Question: 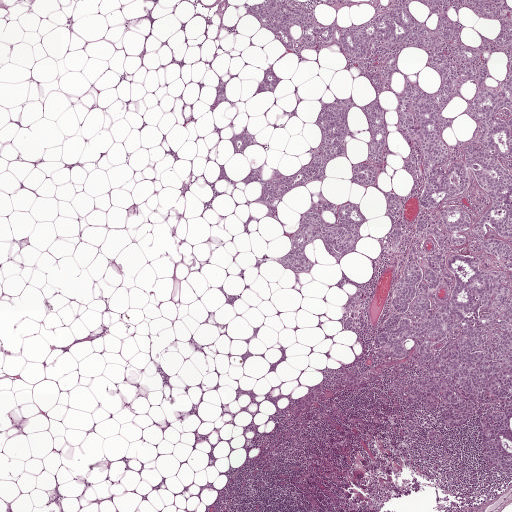
Which magnification is this H&E lymph node field most likely shown at?

Choices:
 (A) about 20×
 (B) about 40×
 (C) about 2.5×
 (D) about 5×
 (E) about 10×

Answer: (C) about 2.5×
H&E-stained section of a sentinel lymph node (breast cancer), from a whole-slide image, viewed at about 2.5×: the field is about 2.0 mm across.
Boundaries of six metastatic tumour regions, simplified and listed clockwise, largest first: region 1: (264, 0), (345, 30), (389, 0), (511, 12), (511, 409), (445, 428), (389, 390), (419, 376), (418, 339), (395, 360), (370, 335), (416, 236), (338, 261), (316, 238), (307, 272), (278, 257), (320, 200), (381, 240), (389, 194), (427, 219), (398, 97), (379, 92), (377, 186), (349, 176), (370, 144), (352, 107), (345, 158), (275, 216), (243, 180), (307, 166), (324, 107), (363, 104), (384, 56), (394, 91), (439, 75), (410, 45), (293, 52), (251, 18); region 2: (511, 410), (511, 474), (497, 470), (484, 461), (482, 451), (485, 431), (481, 422), (493, 413); region 3: (363, 293), (362, 300), (363, 304), (357, 308), (357, 315), (355, 322), (350, 328), (347, 330), (343, 330), (343, 326), (341, 319), (346, 305), (356, 294); region 4: (272, 70), (279, 75), (280, 81), (274, 90), (263, 92), (257, 91), (258, 86), (266, 71); region 5: (246, 133), (249, 137), (250, 142), (247, 146), (238, 152), (234, 150), (230, 139); region 6: (219, 165), (223, 166), (224, 171), (229, 177), (229, 181), (223, 178), (217, 180), (220, 169).
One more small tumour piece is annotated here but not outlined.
The annotated tumour makes up about 25% of the crop.